Question: 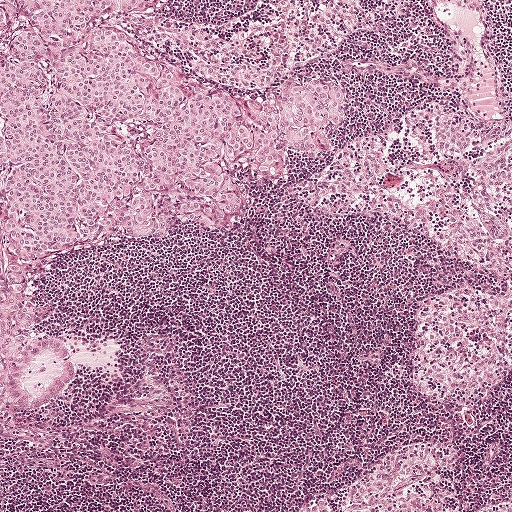
H&E-stained section of a sentinel lymph node (breast cancer), from a whole-slide image, viewed at about 5×: the field is about 1 mm across.
Roughly what share of this field is metastatic tumour?

Choices:
 (A) about 5% or less
 (B) none: no tumour is outlined
 (C) about 10% to 20%
 (D) about 25% to 45%
 (E) about 50% or more

Answer: (D) about 25% to 45%
About 25% of the field is tumour.
Metastatic tumour outline, simplified to 22 points and listed clockwise in crop pixels (x, y): (0, 0), (148, 0), (105, 20), (190, 79), (267, 102), (289, 75), (337, 87), (325, 155), (285, 154), (290, 180), (269, 190), (234, 166), (237, 231), (172, 223), (22, 268), (25, 304), (49, 307), (30, 327), (61, 336), (72, 380), (33, 407), (1, 401).